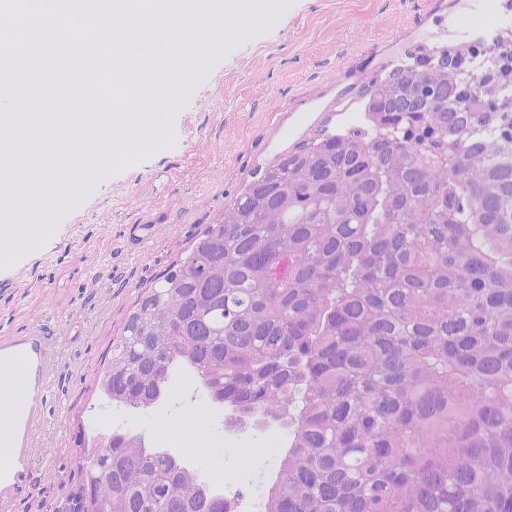
This is a crop of a whole-slide image: an H&E-stained breast-cancer sentinel lymph node section at roughly 20× magnification (the crop spans about 0.26 mm).
Metastatic tumour outline, simplified to 9 points and listed clockwise in crop pixels (x, y): (418, 70), (464, 70), (480, 113), (511, 146), (511, 511), (79, 511), (94, 403), (132, 316), (332, 102).
About 55% of the image area is annotated as tumour.